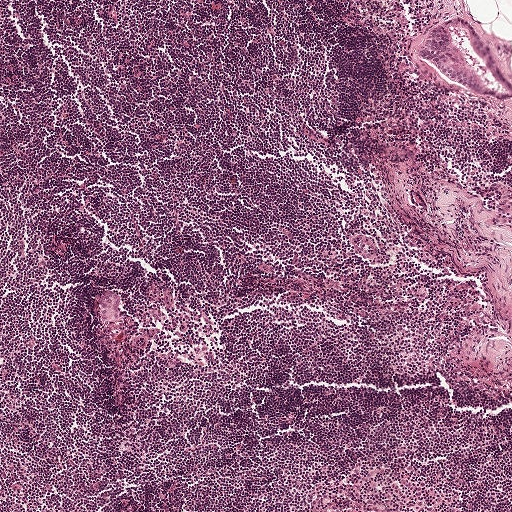
This is a crop of a whole-slide image: an H&E-stained breast-cancer sentinel lymph node section at roughly 5× magnification (the crop spans about 1 mm).
Question: Is any metastatic breast cancer visible in this crop?
Answer: Yes.
Outlines of two tumour regions, largest first (closed clockwise paths, crop pixels): region 1: (457, 16), (460, 18), (460, 26), (455, 28), (451, 34), (453, 42), (458, 49), (460, 62), (464, 70), (469, 73), (469, 84), (462, 87), (453, 85), (446, 75), (417, 56), (416, 48), (420, 42), (432, 28); region 2: (103, 289), (122, 294), (124, 306), (124, 318), (108, 327), (100, 325), (99, 309), (93, 299), (94, 292).
Tumour covers under 5% of the frame.

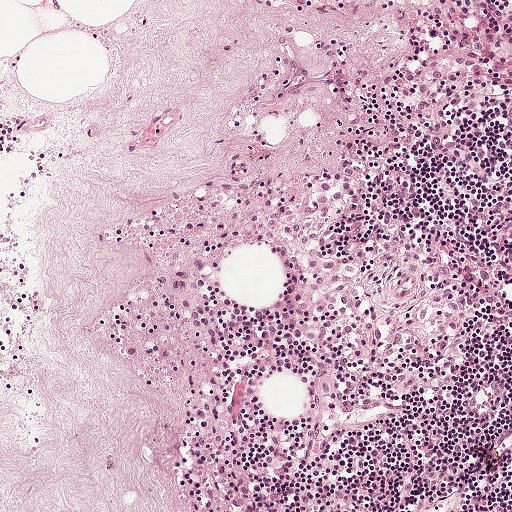
H&E-stained section of a sentinel lymph node (breast cancer), from a whole-slide image, viewed at about 10×: the field is about 0.5 mm across.
Question: Is any metastatic breast cancer visible in this crop?
Answer: No, this field holds no outlined metastasis.

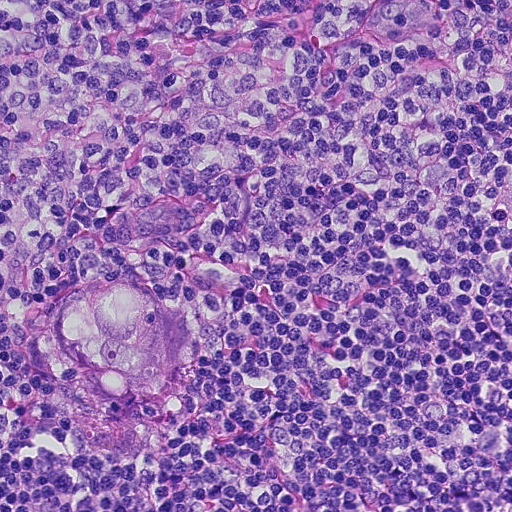
This is a crop of a whole-slide image: an H&E-stained breast-cancer sentinel lymph node section at roughly 20× magnification (the crop spans about 0.23 mm).
Question: Is any metastatic breast cancer visible in this crop?
Answer: Yes.
Metastatic tumour outline, simplified to 11 points and listed clockwise in crop pixels (x, y): (115, 279), (149, 286), (177, 310), (187, 344), (180, 377), (152, 399), (118, 401), (84, 388), (60, 362), (45, 330), (56, 296).
About 5% of the image area is annotated as tumour.

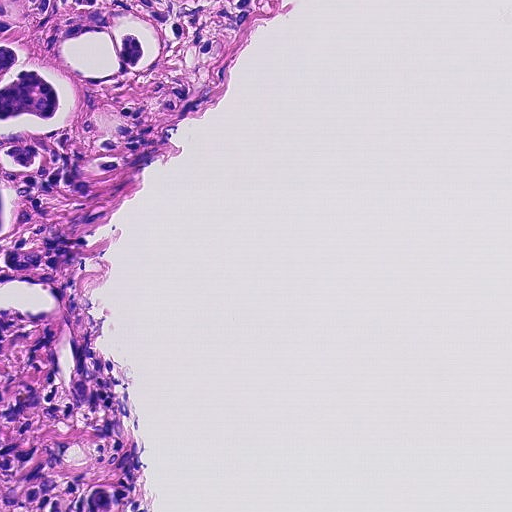
H&E-stained section of a sentinel lymph node (breast cancer), from a whole-slide image, viewed at about 20×: the field is about 0.23 mm across.
Question: Is any metastatic breast cancer visible in this crop?
Answer: Yes.
Tumour region outline (a closed clockwise path, crop pixels): (0, 0), (289, 0), (228, 76), (219, 106), (89, 256), (105, 344), (136, 392), (152, 508), (0, 511).
The annotated tumour makes up about 30% of the crop.